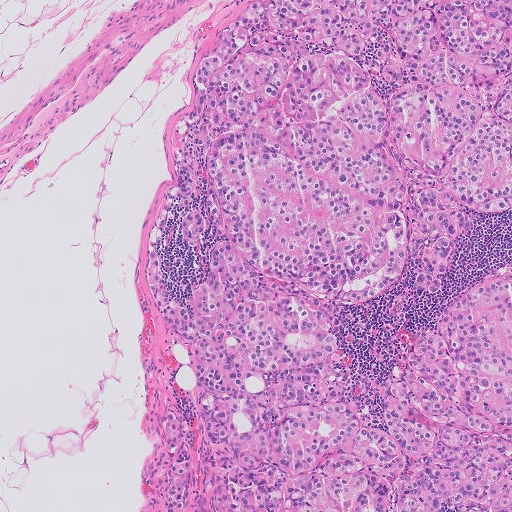
This is a crop of a whole-slide image: an H&E-stained breast-cancer sentinel lymph node section at roughly 5× magnification (the crop spans about 1.0 mm).
Question: Outline the metastatic carcinoma in this image, as closed paths of (x, y) pixel coordinates.
Answer: One metastatic tumour region; its boundary, reduced to 11 corners and listed clockwise: (249, 0), (511, 0), (511, 511), (153, 511), (156, 425), (176, 370), (164, 316), (184, 259), (176, 146), (188, 89), (228, 12).
Tumour covers about 65% of the frame.